This is a crop of a whole-slide image: an H&E-stained breast-cancer sentinel lymph node section at roughly 10× magnification (the crop spans about 0.5 mm).
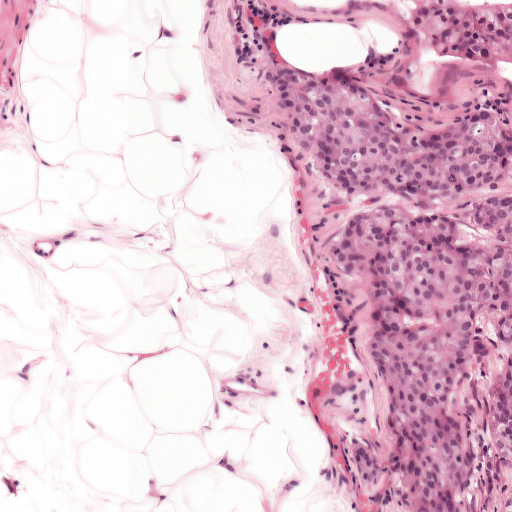
The outlined metastatic tumour's edge, as a closed clockwise path of 12 points: (245, 0), (511, 0), (511, 511), (379, 511), (346, 477), (338, 442), (355, 428), (383, 451), (380, 383), (317, 192), (256, 90), (242, 42).
About 35% of the image area is annotated as tumour.